Question: 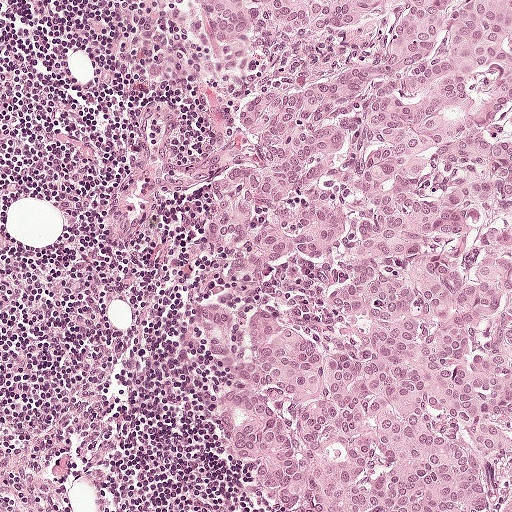
A 0.5-mm field of an H&E-stained sentinel lymph node from a breast-cancer patient (whole-slide image), shown at about 10×.
What fraction of the image area is metastatic tumour?

Choices:
 (A) about 10% to 20%
 (B) none: no tumour is outlined
 (C) about 50% or more
 (D) about 25% to 45%
 (E) about 5% or less

Answer: (C) about 50% or more
About 60% of the field is tumour.
Tumour region outline (a closed clockwise path, crop pixels): (192, 0), (511, 0), (511, 511), (250, 502), (226, 456), (240, 388), (195, 326), (230, 289), (208, 224), (214, 187), (166, 198), (135, 246), (103, 230), (146, 161), (146, 110), (173, 114), (175, 166), (204, 158), (210, 36).